Question: 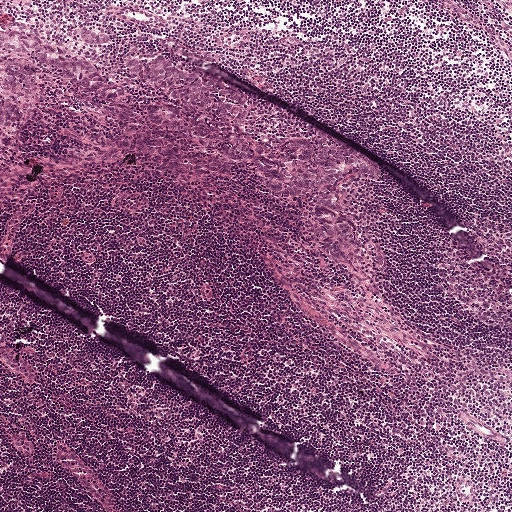
A 1-mm field of an H&E-stained sentinel lymph node from a breast-cancer patient (whole-slide image), shown at about 5×.
Roughly what share of this field is metastatic tumour?

Choices:
 (A) about 25% to 45%
 (B) about 5% or less
 (C) about 50% or more
 (D) none: no tumour is outlined
 (E) about 10% to 20%

Answer: (E) about 10% to 20%
About 10% of the field is tumour.
Five metastatic tumour regions, each outlined as a closed clockwise path in crop pixels (x, y), largest first: region 1: (169, 107), (204, 124), (246, 134), (264, 145), (300, 138), (338, 145), (368, 160), (381, 180), (347, 182), (340, 194), (341, 202), (357, 217), (372, 258), (354, 267), (333, 259), (321, 248), (313, 227), (314, 201), (272, 197), (248, 165), (164, 135), (146, 118), (146, 108); region 2: (137, 55), (148, 60), (160, 56), (180, 67), (198, 70), (237, 88), (250, 102), (248, 122), (244, 125), (237, 125), (211, 120), (167, 101), (156, 92), (132, 79), (125, 65), (129, 58); region 3: (0, 20), (43, 40), (59, 42), (75, 49), (94, 68), (111, 79), (122, 93), (121, 101), (104, 102), (64, 82), (59, 76), (33, 58), (14, 57), (0, 52); region 4: (22, 62), (30, 66), (34, 70), (38, 84), (39, 98), (30, 122), (10, 133), (14, 140), (10, 146), (0, 146), (0, 76), (2, 77), (2, 73), (0, 63); region 5: (85, 27), (92, 29), (95, 33), (98, 32), (109, 34), (110, 41), (95, 46), (82, 43), (78, 38), (78, 30).